A 0.26-mm field of an H&E-stained sentinel lymph node from a breast-cancer patient (whole-slide image), shown at about 20×.
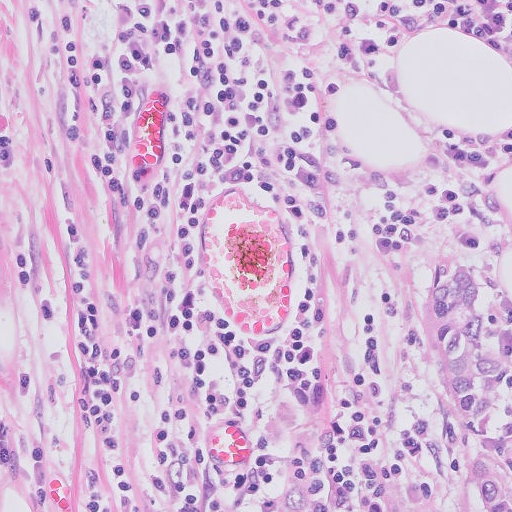
Metastatic tumour outline, simplified to 6 points and listed clockwise in crop pixels (x, y): (55, 0), (511, 0), (511, 511), (298, 511), (178, 223), (79, 70).
Tumour covers about 65% of the frame.